This is a crop of a whole-slide image: an H&E-stained breast-cancer sentinel lymph node section at roughly 20× magnification (the crop spans about 0.25 mm).
Question: 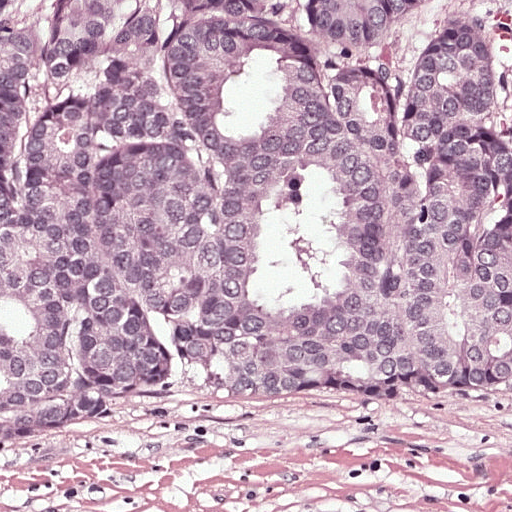
Estimate the proportion of this field that is metastatic tumour.

Choices:
 (A) about 50% or more
 (B) about 10% to 20%
 (C) about 25% to 45%
 (D) none: no tumour is outlined
 (E) about 5% or less

Answer: (A) about 50% or more
About 80% of the field is tumour.
Metastatic tumour outline, simplified to 5 points and listed clockwise in crop pixels (x, y): (0, 0), (511, 0), (511, 419), (268, 404), (0, 442).